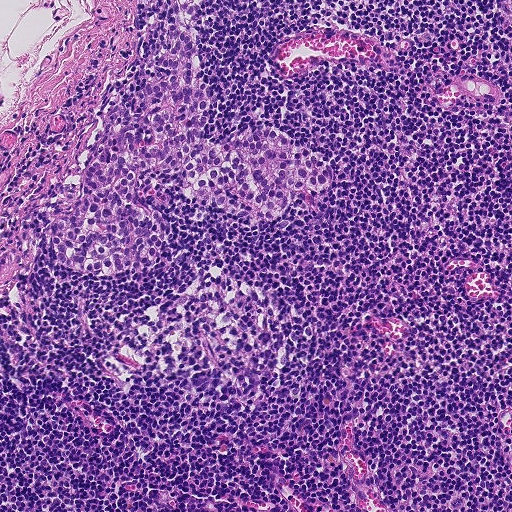
A 0.46-mm field of an H&E-stained sentinel lymph node from a breast-cancer patient (whole-slide image), shown at about 10×.
The outlined metastatic tumour's edge, as a closed clockwise path of 24 points: (199, 0), (202, 135), (216, 146), (272, 127), (326, 155), (332, 180), (258, 226), (212, 204), (204, 220), (188, 220), (190, 203), (176, 194), (142, 277), (70, 272), (54, 252), (53, 215), (80, 192), (95, 113), (118, 94), (142, 111), (144, 68), (168, 79), (156, 60), (170, 4).
About 10% of this field is tumour.